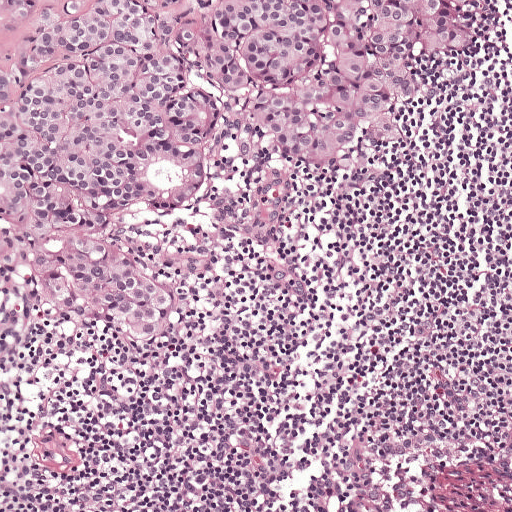
Lymph node section stained with H&E, from a whole-slide image of a breast-cancer sentinel node. Magnification about 10×, about 0.5 mm across the frame.
Metastatic tumour outline, simplified to 20 points and listed clockwise in crop pixels (x, y): (0, 0), (489, 0), (491, 38), (453, 53), (405, 110), (419, 138), (378, 149), (360, 136), (338, 168), (294, 169), (245, 122), (216, 155), (212, 187), (179, 216), (136, 204), (122, 226), (174, 273), (177, 321), (140, 336), (0, 275).
About 35% of the image area is annotated as tumour.